Image:
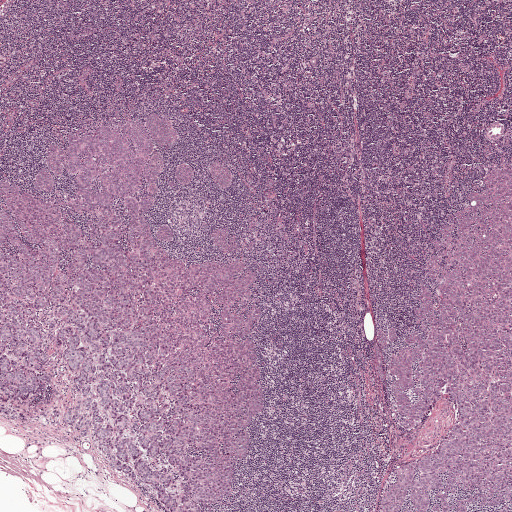
Lymph node section stained with H&E, from a whole-slide image of a breast-cancer sentinel node. Magnification about 2.5×, about 2.0 mm across the frame.
Question:
Which parts of this field are metastatic tumour? Answer with the outline of each region, in pixels.
Answer:
Outlines of seven tumour regions, largest first (closed clockwise paths, crop pixels): region 1: (158, 113), (176, 134), (154, 142), (158, 243), (186, 266), (241, 260), (256, 273), (263, 408), (240, 427), (252, 446), (231, 497), (200, 511), (168, 511), (73, 440), (63, 342), (53, 401), (22, 423), (0, 414), (0, 181), (44, 199), (33, 184), (46, 168), (54, 176), (47, 149); region 2: (503, 162), (511, 167), (511, 511), (380, 511), (382, 497), (402, 467), (439, 446), (456, 413), (440, 397), (430, 415), (401, 432), (374, 353), (383, 327), (409, 335), (418, 324), (415, 299), (451, 213), (490, 169); region 3: (500, 122), (505, 124), (506, 133), (500, 147), (494, 147), (486, 141), (483, 131), (489, 123); region 4: (215, 161), (225, 165), (232, 178), (229, 187), (219, 188), (215, 185), (210, 170), (211, 165); region 5: (223, 226), (227, 228), (230, 233), (227, 243), (231, 246), (231, 251), (227, 254), (224, 254), (215, 249), (210, 240), (211, 235), (214, 230); region 6: (178, 164), (186, 164), (191, 166), (193, 176), (189, 184), (184, 185), (179, 184), (175, 181), (173, 177), (176, 167); region 7: (164, 224), (169, 226), (172, 230), (172, 240), (168, 242), (162, 242), (158, 239), (158, 229).
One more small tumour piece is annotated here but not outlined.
About 40% of this field is tumour.